A 0.23-mm field of an H&E-stained sentinel lymph node from a breast-cancer patient (whole-slide image), shown at about 20×.
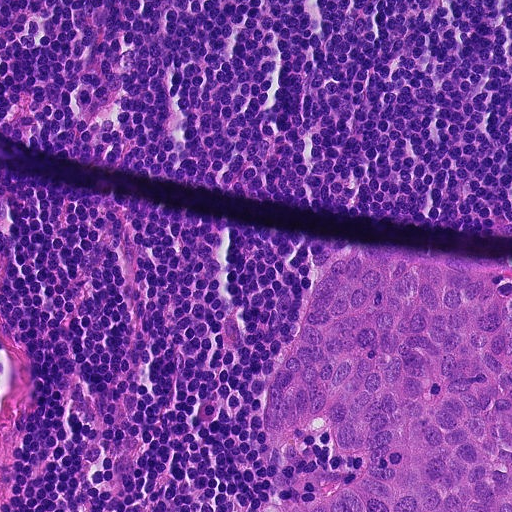
Question: Describe where the metastatic carcinoma lies in this crop.
Answer: Metastatic tumour outline, simplified to 12 points and listed clockwise in crop pixels (x, y): (378, 246), (511, 269), (511, 511), (300, 511), (360, 480), (372, 460), (340, 455), (322, 422), (292, 435), (262, 422), (303, 294), (322, 266).
The annotated tumour makes up about 20% of the crop.